Question: 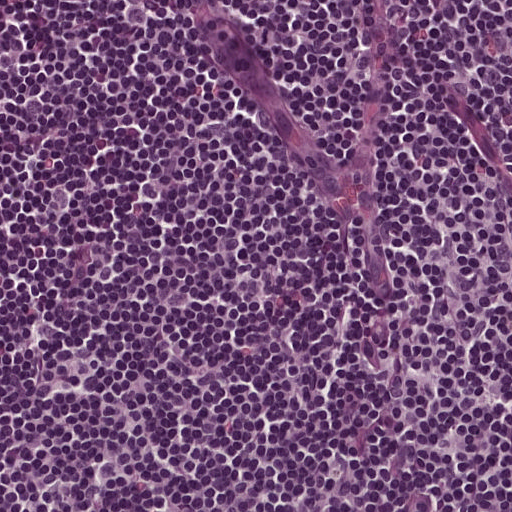
At roughly what magnification is this field shown?

Choices:
 (A) about 10×
 (B) about 5×
 (C) about 40×
 (D) about 2.5×
 (E) about 20×

Answer: (E) about 20×
This is a crop of a whole-slide image: an H&E-stained breast-cancer sentinel lymph node section at roughly 20× magnification (the crop spans about 0.25 mm).